Lymph node section stained with H&E, from a whole-slide image of a breast-cancer sentinel node. Magnification about 20×, about 0.25 mm across the frame.
Image:
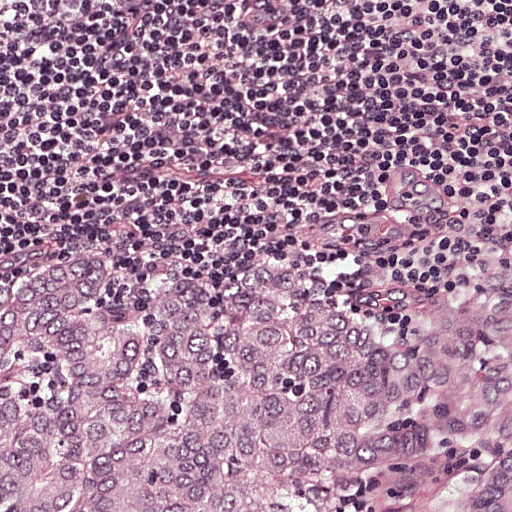
Question:
Which parts of this field are metastatic tumour? Answer with the outline of each region, in pixels.
Answer:
Metastatic tumour outline, simplified to 5 points and listed clockwise in crop pixels (x, y): (0, 238), (292, 254), (511, 299), (511, 511), (0, 511).
About 50% of the image area is annotated as tumour.